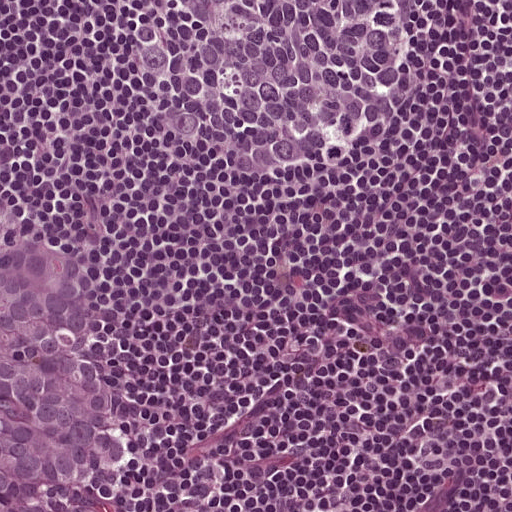
This is a crop of a whole-slide image: an H&E-stained breast-cancer sentinel lymph node section at roughly 20× magnification (the crop spans about 0.25 mm).
One metastatic tumour region; its boundary, reduced to 6 corners and listed clockwise: (0, 173), (60, 226), (99, 304), (126, 406), (124, 511), (0, 511).
About 10% of this field is tumour.